Question: 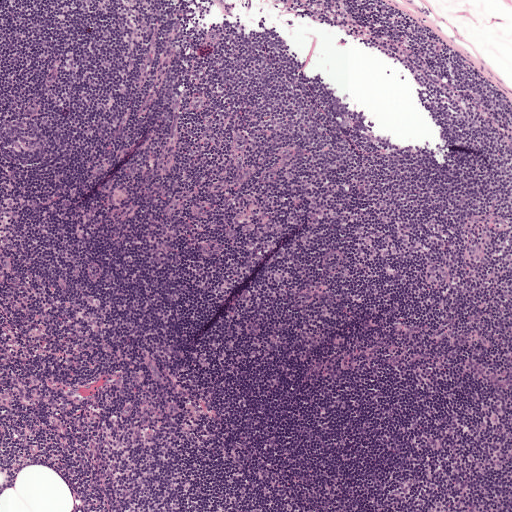
At roughly what magnification is this field shown?

Choices:
 (A) about 5×
 (B) about 2.5×
 (C) about 10×
 (D) about 20×
 (E) about 40×

Answer: (A) about 5×
Lymph node section stained with H&E, from a whole-slide image of a breast-cancer sentinel node. Magnification about 5×, about 1 mm across the frame.